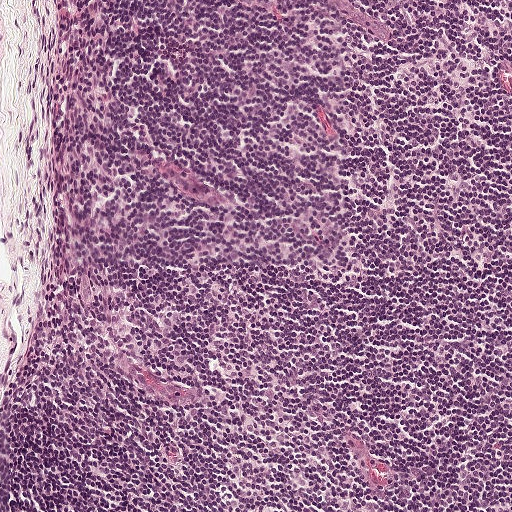
Lymph node section stained with H&E, from a whole-slide image of a breast-cancer sentinel node. Magnification about 10×, about 0.5 mm across the frame.
Question: Is there metastatic carcinoma in this field?
Answer: No: no metastatic tumour is outlined anywhere in this field.